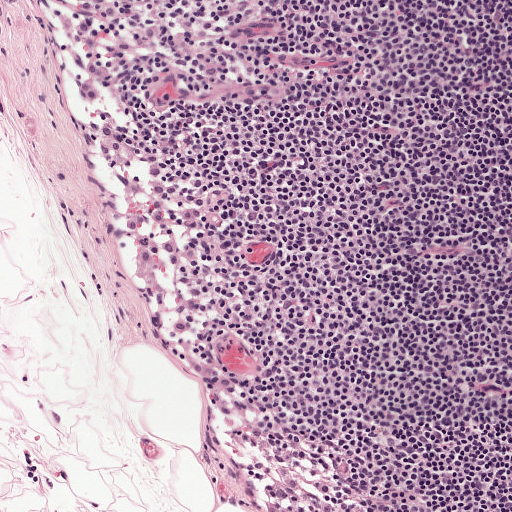
A 0.5-mm field of an H&E-stained sentinel lymph node from a breast-cancer patient (whole-slide image), shown at about 10×.